A 1.9-mm field of an H&E-stained sentinel lymph node from a breast-cancer patient (whole-slide image), shown at about 2.5×.
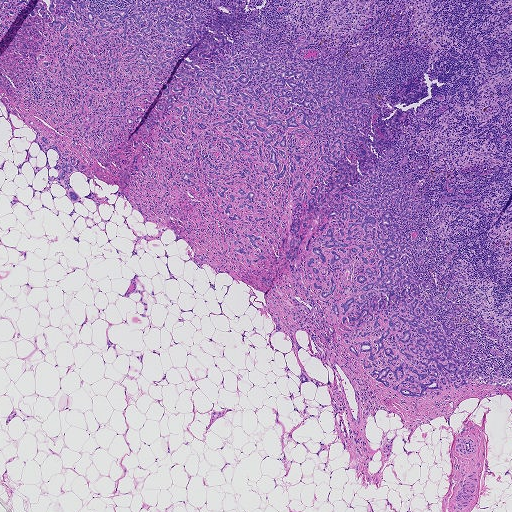
Outlines of three tumour regions, largest first (closed clockwise paths, crop pixels): region 1: (0, 0), (30, 0), (22, 9), (0, 41); region 2: (354, 47), (357, 47), (357, 49), (357, 52), (354, 56), (354, 57), (359, 57), (361, 58), (361, 60), (360, 62), (358, 61), (355, 64), (350, 67), (345, 67), (346, 64), (347, 62), (349, 60), (353, 58), (353, 56), (351, 55), (350, 52), (352, 48); region 3: (275, 316), (277, 316), (279, 318), (280, 321), (278, 323), (280, 325), (280, 331), (278, 332), (275, 332), (275, 326), (277, 323), (275, 323), (273, 318).
One more annotated tumour region covers about 35% of the frame and lies mostly in its top half.
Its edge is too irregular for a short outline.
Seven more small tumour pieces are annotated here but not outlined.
About 35% of this field is tumour.